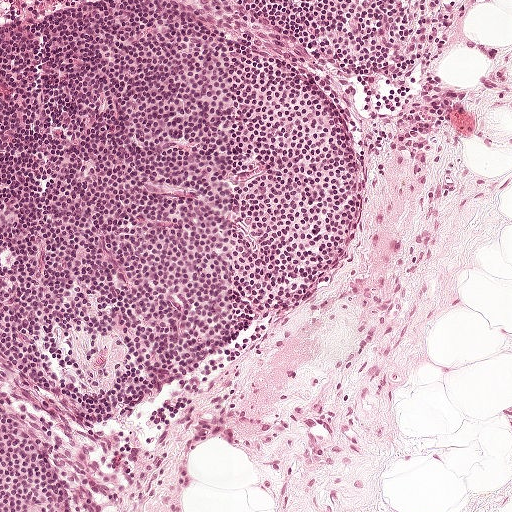
This is a crop of a whole-slide image: an H&E-stained breast-cancer sentinel lymph node section at roughly 10× magnification (the crop spans about 0.5 mm).
Question: Is there metastatic carcinoma in this field?
Answer: No, this field holds no outlined metastasis.